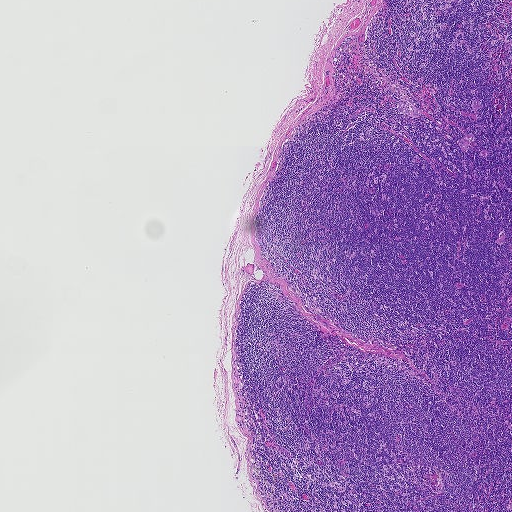
This is a crop of a whole-slide image: an H&E-stained breast-cancer sentinel lymph node section at roughly 2.5× magnification (the crop spans about 1.9 mm).
Two metastatic tumour regions, each outlined as a closed clockwise path in crop pixels (x, y), largest first: region 1: (407, 99), (410, 99), (412, 101), (413, 106), (418, 108), (420, 114), (420, 116), (417, 117), (401, 112), (397, 108), (396, 106), (397, 103), (400, 102), (403, 102), (406, 104); region 2: (465, 133), (473, 135), (473, 137), (470, 142), (469, 148), (465, 151), (463, 151), (459, 146), (458, 141), (459, 138), (462, 138).
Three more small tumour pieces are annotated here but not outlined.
Under 5% of this field is tumour.